This is a crop of a whole-slide image: an H&E-stained breast-cancer sentinel lymph node section at roughly 40× magnification (the crop spans about 0.13 mm).
Image:
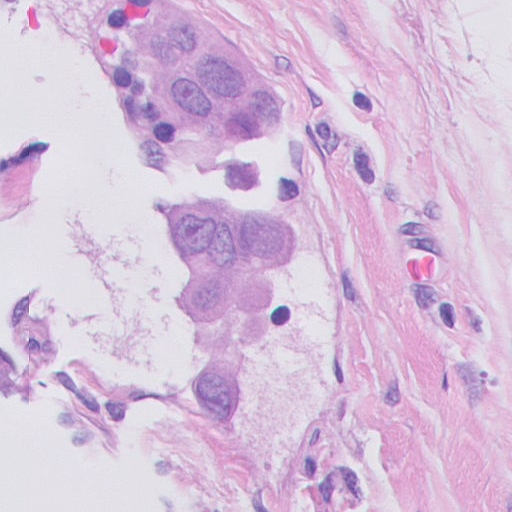
Question:
Describe where the metastatic carcinoma lies in this crop.
Answer:
Boundaries of two metastatic tumour regions, simplified and listed clockwise, largest first: region 1: (199, 200), (256, 210), (279, 208), (301, 222), (298, 252), (276, 271), (266, 326), (248, 346), (248, 401), (238, 427), (211, 417), (196, 390), (189, 334), (175, 311), (176, 254), (160, 229), (171, 203); region 2: (120, 0), (173, 0), (232, 41), (288, 118), (259, 153), (261, 186), (234, 194), (214, 153), (186, 150), (141, 81), (117, 29).
Tumour covers about 15% of the frame.